Question: 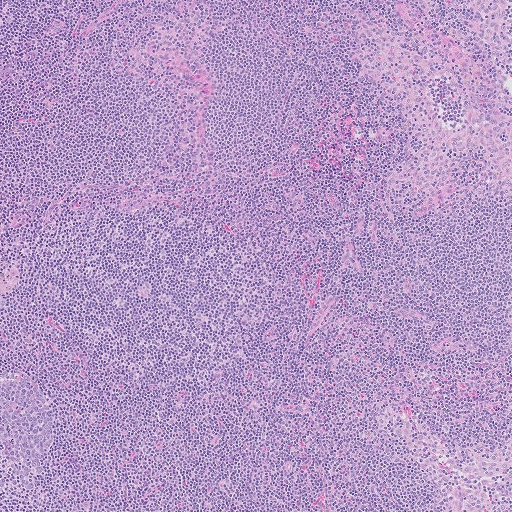
Which magnification is this H&E lymph node field most likely shown at?

Choices:
 (A) about 2.5×
 (B) about 5×
 (C) about 20×
 (D) about 10×
 (E) about 40×

Answer: (B) about 5×
Lymph node section stained with H&E, from a whole-slide image of a breast-cancer sentinel node. Magnification about 5×, about 1.0 mm across the frame.